Question: 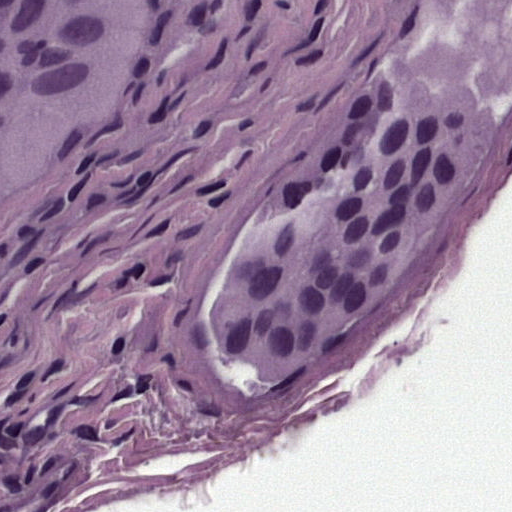
At roughly what magnification is this field shown?

Choices:
 (A) about 20×
 (B) about 10×
 (C) about 5×
 (D) about 40×
 (E) about 2.5×

Answer: (D) about 40×
Lymph node section stained with H&E, from a whole-slide image of a breast-cancer sentinel node. Magnification about 40×, about 0.12 mm across the frame.
Boundaries of two metastatic tumour regions, simplified and listed clockwise, largest first: region 1: (419, 64), (490, 80), (501, 134), (369, 347), (320, 387), (232, 405), (198, 365), (194, 321), (233, 205), (327, 121), (361, 74); region 2: (0, 0), (158, 0), (136, 52), (90, 119), (0, 222).
About 30% of the image area is annotated as tumour.